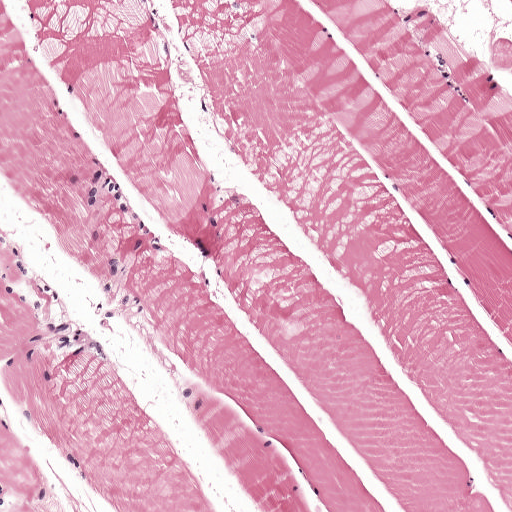
This is a crop of a whole-slide image: an H&E-stained breast-cancer sentinel lymph node section at roughly 10× magnification (the crop spans about 0.5 mm).